This is a crop of a whole-slide image: an H&E-stained breast-cancer sentinel lymph node section at roughly 5× magnification (the crop spans about 0.93 mm).
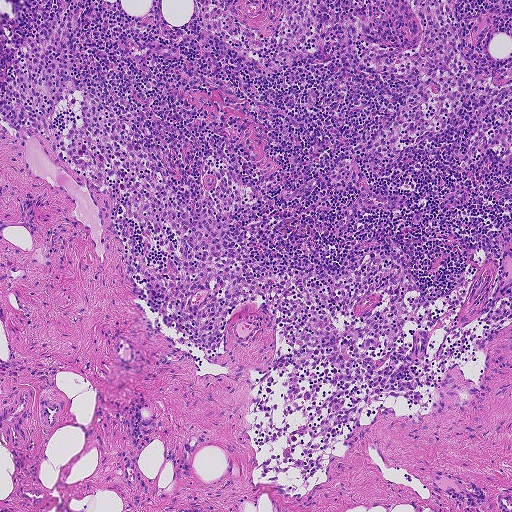
Question: Is any metastatic breast cancer visible in this crop?
Answer: No: no metastatic tumour is outlined anywhere in this field.